Question: 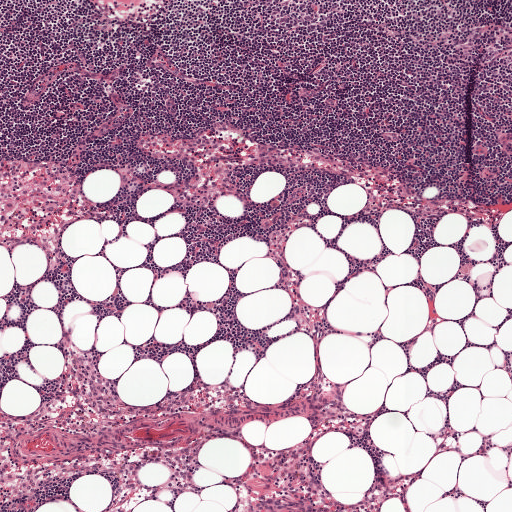
About what magnification does this crop show?

Choices:
 (A) about 5×
 (B) about 20×
 (C) about 2.5×
 (D) about 10×
 (E) about 40×

Answer: (A) about 5×
A 1-mm field of an H&E-stained sentinel lymph node from a breast-cancer patient (whole-slide image), shown at about 5×.